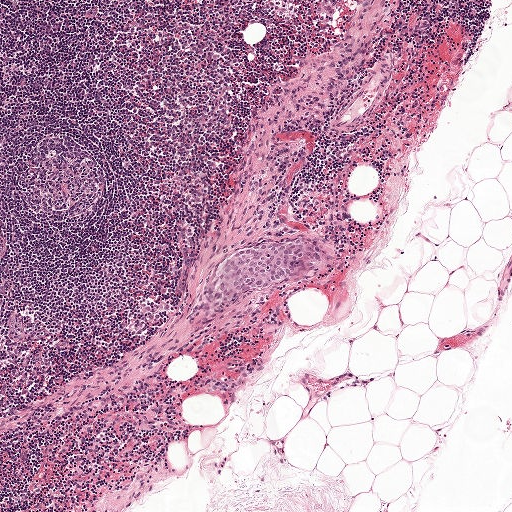
Lymph node section stained with H&E, from a whole-slide image of a breast-cancer sentinel node. Magnification about 5×, about 1 mm across the frame.
The outlined metastatic tumour's edge, as a closed clockwise path of 14 points: (313, 236), (321, 239), (324, 248), (312, 269), (280, 284), (254, 290), (232, 300), (224, 308), (208, 308), (209, 289), (234, 254), (254, 249), (271, 240), (293, 241).
The annotated tumour makes up under 5% of the crop.